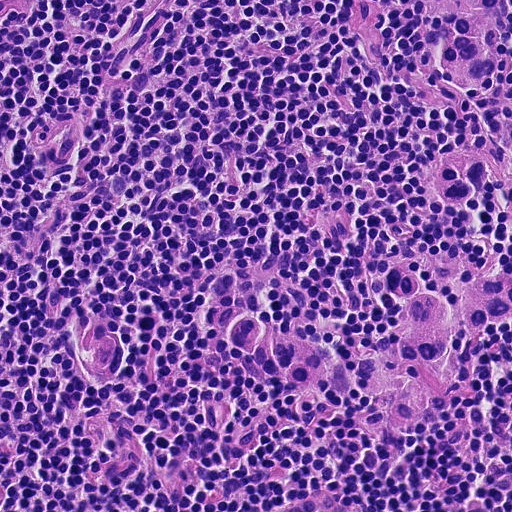
H&E-stained section of a sentinel lymph node (breast cancer), from a whole-slide image, viewed at about 20×: the field is about 0.23 mm across.
Boundaries of two metastatic tumour regions, simplified and listed clockwise, largest first: region 1: (511, 246), (511, 353), (476, 338), (440, 396), (416, 420), (384, 431), (350, 430), (333, 396), (316, 426), (284, 421), (280, 386), (216, 308), (216, 302), (250, 302), (354, 360), (390, 306), (372, 278), (386, 254), (457, 251), (495, 266); region 2: (409, 0), (511, 0), (511, 198), (496, 184), (472, 207), (440, 215), (417, 190), (422, 156), (486, 126), (488, 94), (454, 90), (422, 79), (404, 44), (398, 10).
The annotated tumour makes up about 15% of the crop.